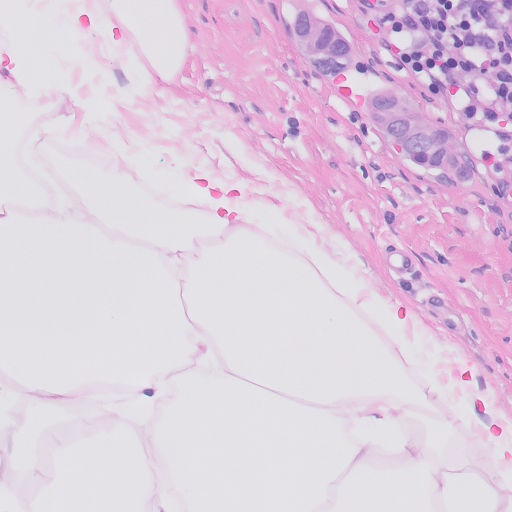
Lymph node section stained with H&E, from a whole-slide image of a breast-cancer sentinel node. Magnification about 20×, about 0.26 mm across the frame.
Question: Where is the metastatic tumour in this field? Give each region's outline as (x, y) pixel points.
Answer: Boundaries of two metastatic tumour regions, simplified and listed clockwise, largest first: region 1: (392, 87), (408, 97), (450, 136), (458, 148), (470, 156), (477, 170), (472, 184), (460, 192), (446, 192), (410, 166), (393, 142), (358, 114), (354, 100), (362, 88); region 2: (304, 2), (318, 14), (334, 22), (347, 32), (355, 44), (355, 58), (350, 71), (336, 78), (323, 78), (302, 60), (288, 34), (284, 19), (290, 4).
Tumour covers about 5% of the frame.